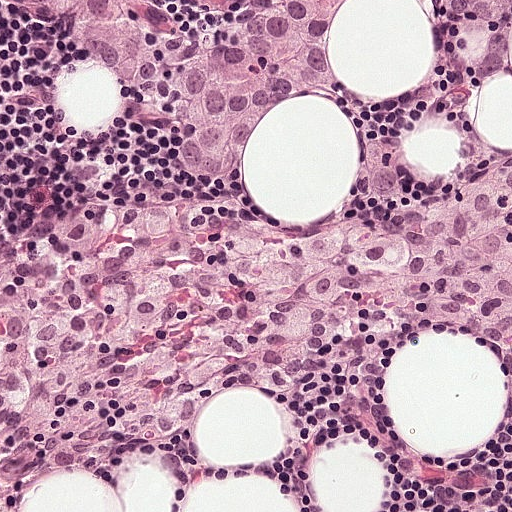
A 0.25-mm field of an H&E-stained sentinel lymph node from a breast-cancer patient (whole-slide image), shown at about 20×.
Question: Is there metastatic carcinoma in this field?
Answer: Yes.
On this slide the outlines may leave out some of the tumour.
Outlines of two tumour regions, largest first (closed clockwise paths, crop pixels): region 1: (33, 0), (343, 0), (327, 28), (328, 60), (336, 80), (332, 92), (294, 94), (258, 119), (240, 164), (220, 175), (186, 172), (176, 158), (190, 134), (180, 106), (100, 64); region 2: (418, 0), (511, 0), (511, 72), (477, 89), (448, 68), (433, 52), (426, 8).
The annotated tumour makes up about 15% of the crop.